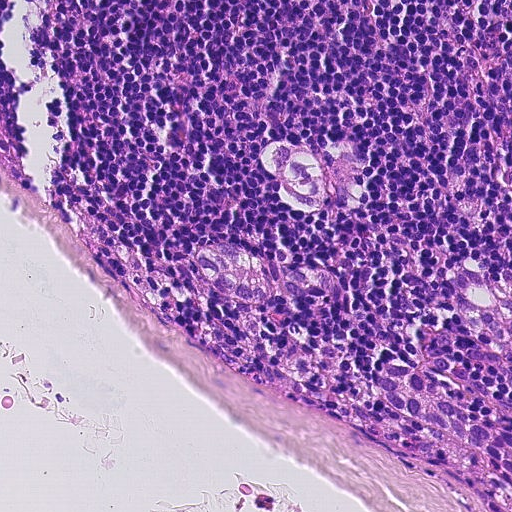
Lymph node section stained with H&E, from a whole-slide image of a breast-cancer sentinel node. Magnification about 20×, about 0.23 mm across the frame.
Question: Trace the edge of each tumour region in this crop, as (x, y) pixel points.
Answer: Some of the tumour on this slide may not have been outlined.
The outlined metastatic tumour's edge, as a closed clockwise path of 23 points: (274, 124), (313, 141), (339, 171), (334, 212), (288, 282), (295, 321), (328, 342), (363, 359), (402, 364), (454, 307), (466, 270), (511, 270), (511, 511), (492, 511), (426, 454), (286, 358), (200, 280), (180, 248), (212, 230), (284, 258), (293, 221), (278, 184), (248, 152).
The annotated tumour makes up about 15% of the crop.